Image:
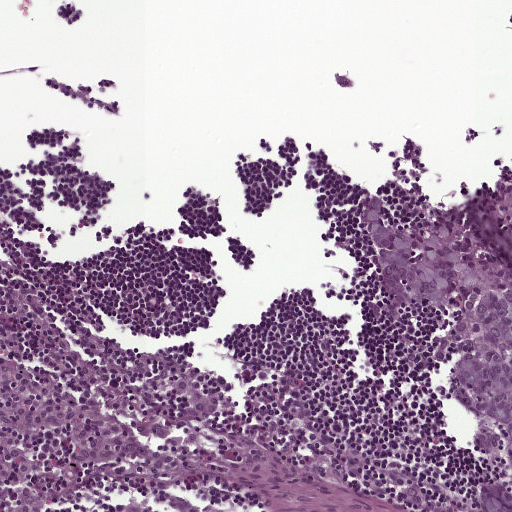
This is a crop of a whole-slide image: an H&E-stained breast-cancer sentinel lymph node section at roughly 10× magnification (the crop spans about 0.5 mm).
Question:
Show where the tumour is in this image.
Answer:
Outlines of two tumour regions, largest first (closed clockwise paths, crop pixels): region 1: (511, 172), (511, 486), (503, 460), (478, 456), (462, 408), (443, 400), (441, 353), (452, 332), (446, 311), (377, 291), (374, 264), (358, 220), (359, 202), (374, 188), (403, 224), (421, 202); region 2: (492, 481), (506, 488), (511, 496), (511, 511), (481, 511), (478, 501), (479, 487).
The annotated tumour makes up about 10% of the crop.